H&E-stained section of a sentinel lymph node (breast cancer), from a whole-slide image, viewed at about 5×: the field is about 1 mm across.
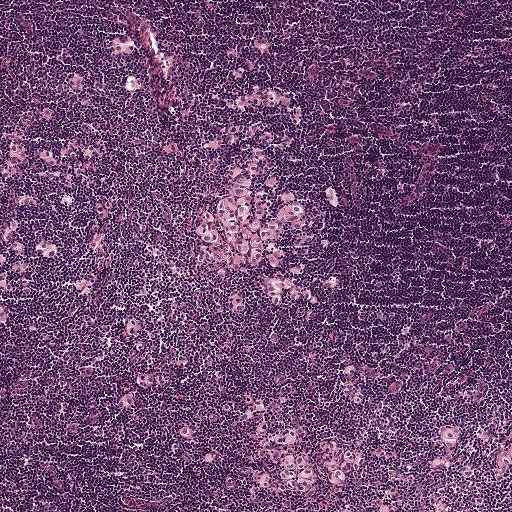
Question: Is there metastatic carcinoma in this field?
Answer: Yes.
Outlines of five tumour regions, largest first (closed clockwise paths, crop pixels): region 1: (247, 162), (258, 192), (266, 194), (274, 212), (279, 213), (290, 198), (299, 204), (299, 228), (280, 226), (278, 238), (286, 267), (307, 289), (303, 301), (292, 301), (284, 291), (278, 304), (270, 302), (260, 291), (258, 270), (228, 262), (224, 249), (195, 236), (194, 224), (205, 203); region 2: (282, 427), (296, 429), (303, 446), (314, 445), (324, 438), (339, 442), (354, 450), (354, 461), (338, 482), (312, 482), (299, 492), (284, 489), (282, 480), (278, 477), (279, 466), (268, 458), (273, 444), (272, 435); region 3: (440, 423), (461, 425), (461, 432), (451, 447), (446, 446), (438, 431); region 4: (42, 240), (49, 240), (53, 242), (47, 242), (51, 245), (57, 252), (57, 255), (54, 256), (44, 256), (41, 255), (38, 251), (38, 246), (40, 242); region 5: (382, 505), (386, 507), (388, 508), (396, 511), (377, 511), (378, 507).
About 5% of the image area is annotated as tumour.